Question: 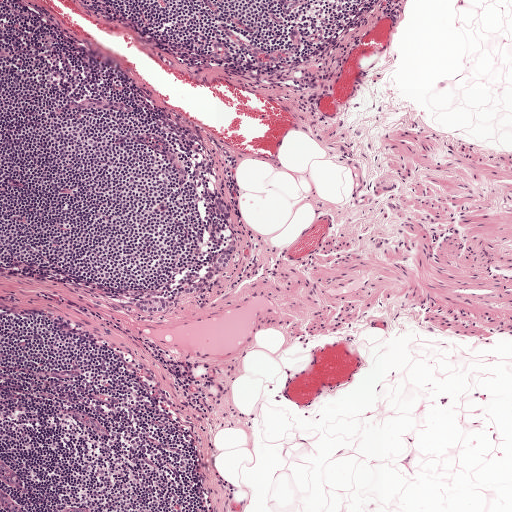
At roughly what magnification is this field shown?

Choices:
 (A) about 10×
 (B) about 5×
 (C) about 40×
 (D) about 20×
 (E) about 2.5×

Answer: (B) about 5×
Lymph node section stained with H&E, from a whole-slide image of a breast-cancer sentinel node. Magnification about 5×, about 1 mm across the frame.
Three metastatic tumour regions, each outlined as a closed clockwise path in crop pixels (x, y), largest first: region 1: (232, 242), (235, 250), (232, 258), (223, 270), (206, 286), (199, 290), (192, 292), (184, 292), (185, 288), (196, 283), (202, 278); region 2: (163, 298), (168, 300), (168, 306), (165, 312), (144, 312), (137, 310), (134, 305), (140, 299); region 3: (216, 196), (222, 198), (230, 204), (230, 218), (226, 222), (219, 214), (215, 206).
Tumour covers under 5% of the frame.